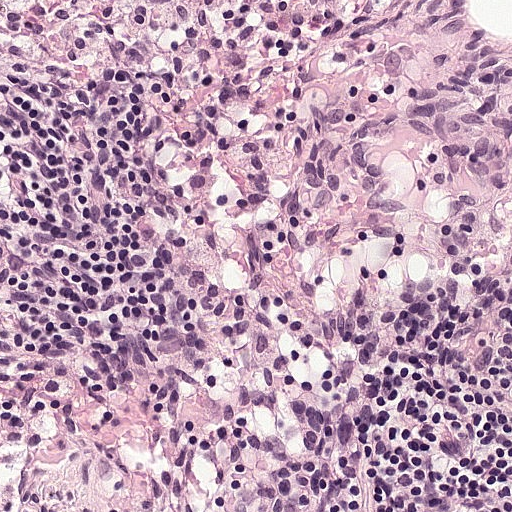
A 0.25-mm field of an H&E-stained sentinel lymph node from a breast-cancer patient (whole-slide image), shown at about 20×.